Image:
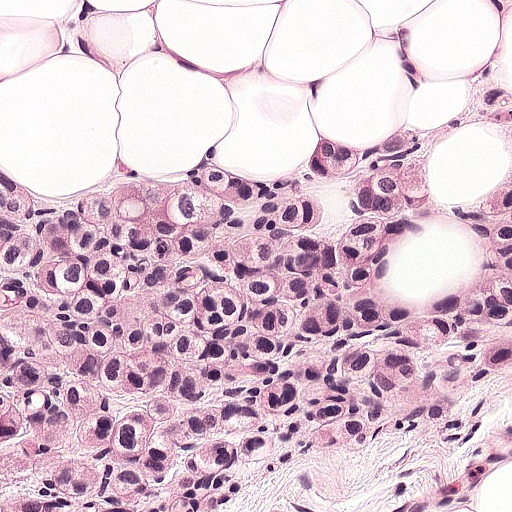
Lymph node section stained with H&E, from a whole-slide image of a breast-cancer sentinel node. Magnification about 20×, about 0.25 mm across the frame.
Question:
Where is the metastatic tumour in this field? Give each region's outline as (x, y) pixel points.
Answer:
One metastatic tumour region; its boundary, reduced to 18 corners and listed clockwise: (472, 0), (502, 0), (511, 350), (404, 414), (343, 429), (157, 511), (0, 511), (0, 153), (42, 183), (122, 161), (269, 182), (322, 144), (369, 136), (418, 103), (418, 78), (436, 61), (466, 61), (483, 47).
About 60% of the image area is annotated as tumour.